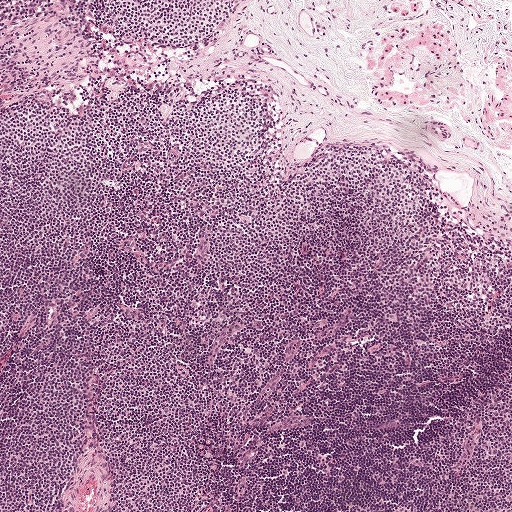
This is a crop of a whole-slide image: an H&E-stained breast-cancer sentinel lymph node section at roughly 5× magnification (the crop spans about 1 mm).
Question: Is there metastatic carcinoma in this field?
Answer: No. No metastatic tumour is outlined in this field.